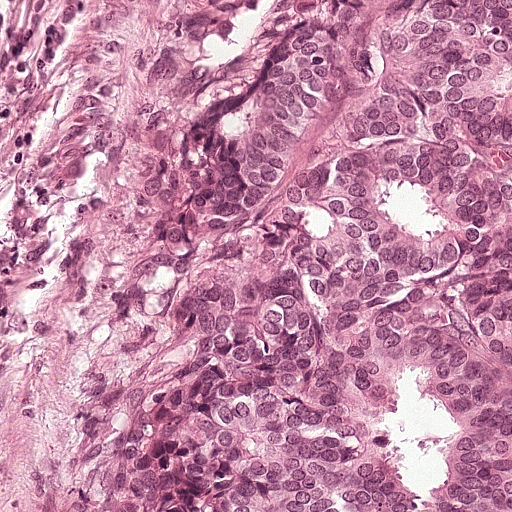
Lymph node section stained with H&E, from a whole-slide image of a breast-cancer sentinel node. Magnification about 20×, about 0.25 mm across the frame.
Metastatic tumour outline, simplified to 8 points and listed clockwise in crop pixels (x, y): (511, 0), (511, 511), (45, 511), (76, 382), (148, 240), (207, 151), (218, 91), (266, 4).
About 70% of this field is tumour.